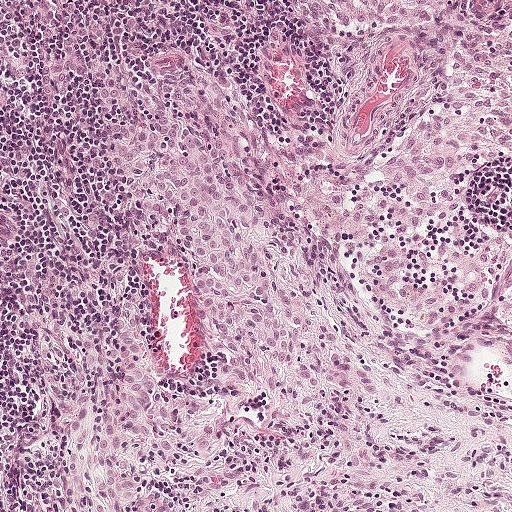
This is a crop of a whole-slide image: an H&E-stained breast-cancer sentinel lymph node section at roughly 10× magnification (the crop spans about 0.5 mm).
The outlined metastatic tumour's edge, as a closed clockwise path of 23 points: (120, 83), (137, 85), (185, 114), (198, 130), (222, 138), (262, 184), (289, 285), (308, 310), (318, 311), (291, 370), (277, 370), (264, 358), (236, 380), (218, 372), (208, 358), (199, 266), (166, 242), (137, 200), (94, 174), (99, 158), (116, 144), (117, 116), (103, 93).
About 10% of this field is tumour.